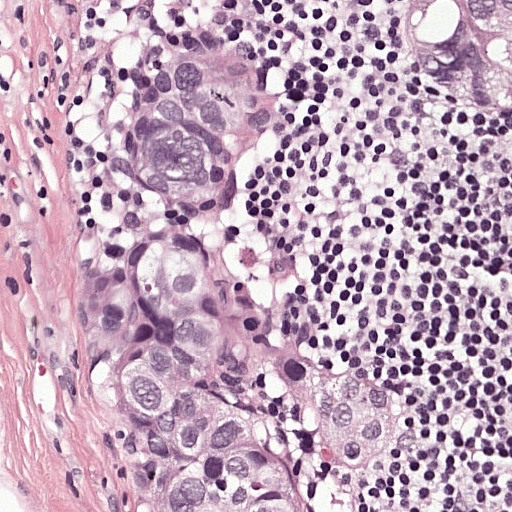
A 0.25-mm field of an H&E-stained sentinel lymph node from a breast-cancer patient (whole-slide image), shown at about 20×.
Outlines of two tumour regions, largest first (closed clockwise paths, crop pixels): region 1: (182, 32), (244, 32), (299, 80), (299, 106), (259, 199), (296, 242), (304, 317), (387, 380), (408, 432), (376, 474), (350, 480), (300, 462), (314, 511), (120, 511), (88, 366), (106, 264), (148, 235), (152, 210), (100, 208), (89, 182), (148, 45); region 2: (511, 0), (511, 114), (494, 119), (465, 119), (436, 108), (418, 90), (388, 34), (385, 2).
Tumour covers about 40% of the frame.